Question: 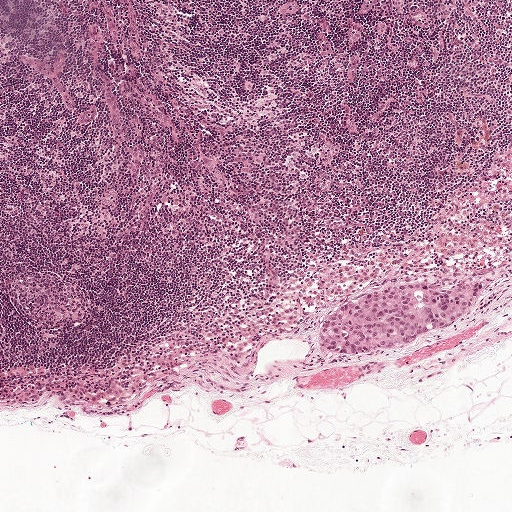
A 1-mm field of an H&E-stained sentinel lymph node from a breast-cancer patient (whole-slide image), shown at about 5×.
Estimate the proportion of this field that is metastatic tumour.

Choices:
 (A) none: no tumour is outlined
 (B) about 5% or less
 (C) about 50% or more
 (D) about 10% to 20%
 (E) about 25% to 45%

Answer: (B) about 5% or less
About 5% of the field is tumour.
One metastatic tumour region; its boundary, reduced to 13 corners and listed clockwise: (470, 273), (482, 277), (480, 293), (465, 321), (438, 338), (354, 353), (333, 351), (317, 339), (316, 324), (323, 310), (377, 285), (404, 277), (447, 281).